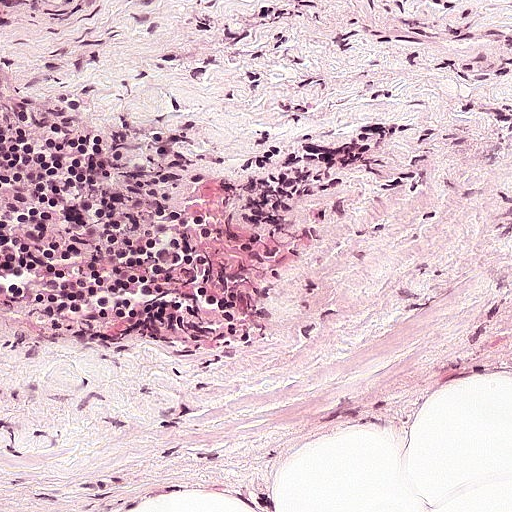
H&E-stained section of a sentinel lymph node (breast cancer), from a whole-slide image, viewed at about 20×: the field is about 0.25 mm across.
Question: Does this lymph node field contain metastatic tumour?
Answer: No. No metastatic tumour is outlined in this field.